This is a crop of a whole-slide image: an H&E-stained breast-cancer sentinel lymph node section at roughly 20× magnification (the crop spans about 0.26 mm).
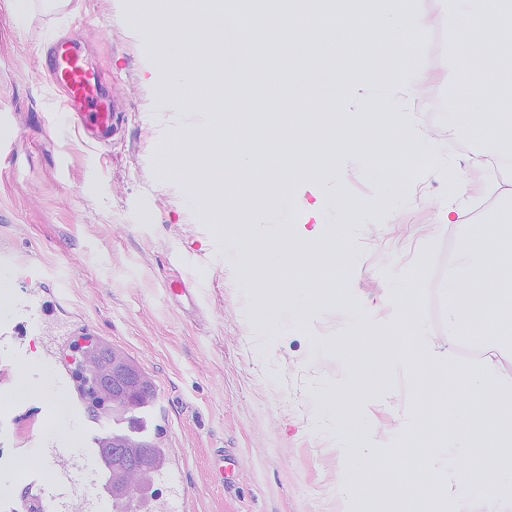
Boundaries of two metastatic tumour regions, simplified and listed clockwise, largest first: region 1: (91, 332), (104, 338), (132, 358), (141, 368), (160, 396), (146, 414), (146, 430), (133, 434), (123, 414), (109, 412), (80, 364), (74, 352), (76, 337); region 2: (116, 437), (144, 442), (156, 441), (166, 448), (165, 463), (154, 472), (149, 500), (140, 511), (112, 511), (104, 492), (104, 464), (96, 452), (102, 438).
The annotated tumour makes up about 5% of the crop.